Image:
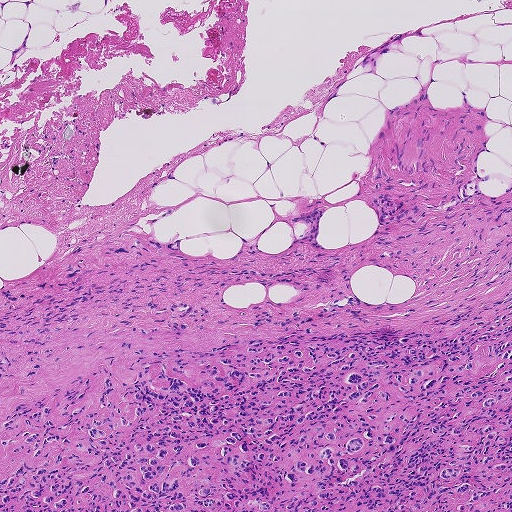
Lymph node section stained with H&E, from a whole-slide image of a breast-cancer sentinel node. Magnification about 5×, about 0.93 mm across the frame.
Question:
Is any metastatic breast cancer visible in this crop?
Answer:
Yes.
The outlined metastatic tumour's edge, as a closed clockwise path of 9 points: (510, 298), (511, 511), (0, 511), (0, 474), (11, 466), (0, 425), (107, 371), (252, 344), (451, 334).
About 30% of the image area is annotated as tumour.